Lymph node section stained with H&E, from a whole-slide image of a breast-cancer sentinel node. Magnification about 5×, about 0.93 mm across the frame.
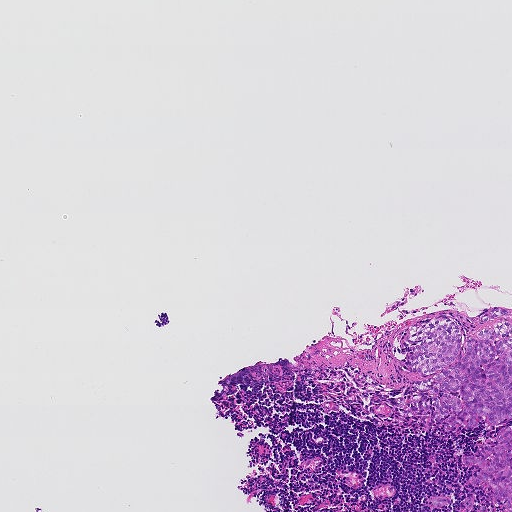
Four metastatic tumour regions, each outlined as a closed clockwise path in crop pixels (x, y), largest first: region 1: (442, 315), (476, 338), (477, 330), (495, 322), (511, 325), (511, 420), (494, 426), (478, 421), (473, 429), (451, 430), (434, 422), (422, 428), (418, 417), (397, 408), (396, 398), (410, 400), (415, 392), (412, 380), (435, 373), (422, 376), (401, 366), (408, 328); region 2: (506, 426), (511, 429), (511, 511), (496, 499), (494, 490), (471, 484), (469, 480), (483, 469), (477, 465), (468, 465), (465, 462), (464, 457), (477, 453), (482, 444), (490, 446), (495, 445), (493, 442), (497, 438), (501, 428); region 3: (499, 307), (511, 309), (511, 318), (498, 317), (481, 324), (477, 322), (478, 318), (491, 308); region 4: (445, 497), (449, 499), (451, 503), (441, 507), (436, 507), (429, 503), (429, 498).
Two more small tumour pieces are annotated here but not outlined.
About 5% of this field is tumour.